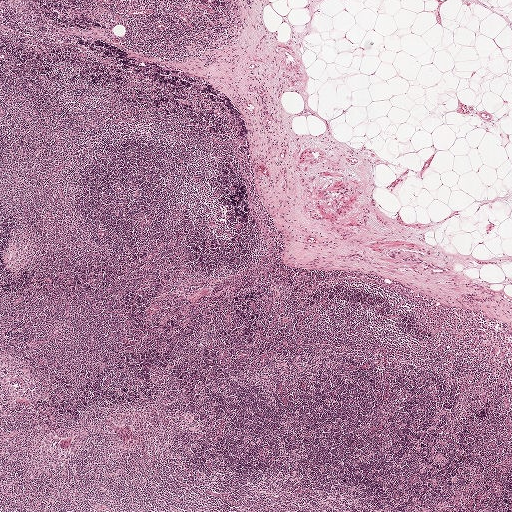
This is a crop of a whole-slide image: an H&E-stained breast-cancer sentinel lymph node section at roughly 2.5× magnification (the crop spans about 2.0 mm).
Question: Does this lymph node field contain metastatic tumour?
Answer: No, this field holds no outlined metastasis.